Question: 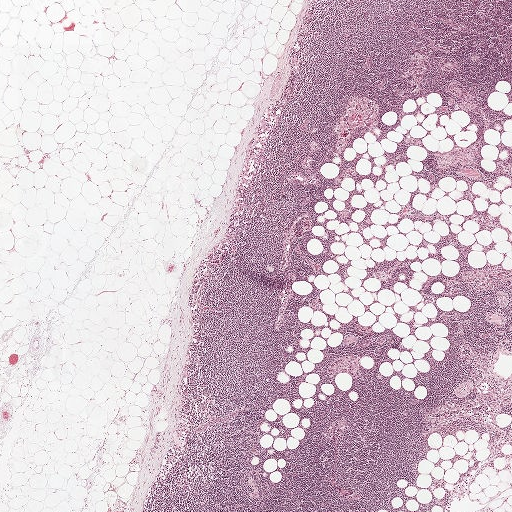
About what magnification does this crop show?

Choices:
 (A) about 2.5×
 (B) about 5×
 (C) about 10×
 (D) about 20×
 (E) about 40×

Answer: (A) about 2.5×
H&E-stained section of a sentinel lymph node (breast cancer), from a whole-slide image, viewed at about 2.5×: the field is about 2.0 mm across.